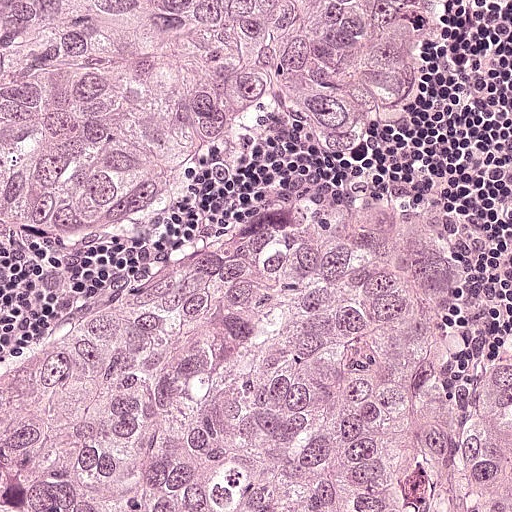
H&E-stained section of a sentinel lymph node (breast cancer), from a whole-slide image, viewed at about 20×: the field is about 0.25 mm across.
Question: Is any metastatic breast cancer visible in this crop?
Answer: Yes.
Boundaries of two metastatic tumour regions, simplified and listed clockwise, largest first: region 1: (426, 196), (452, 226), (464, 284), (443, 306), (456, 342), (450, 406), (511, 352), (511, 511), (0, 511), (0, 383), (332, 202); region 2: (0, 0), (427, 0), (417, 90), (369, 146), (317, 148), (252, 117), (128, 230), (88, 245), (0, 245).
Tumour covers about 75% of the frame.

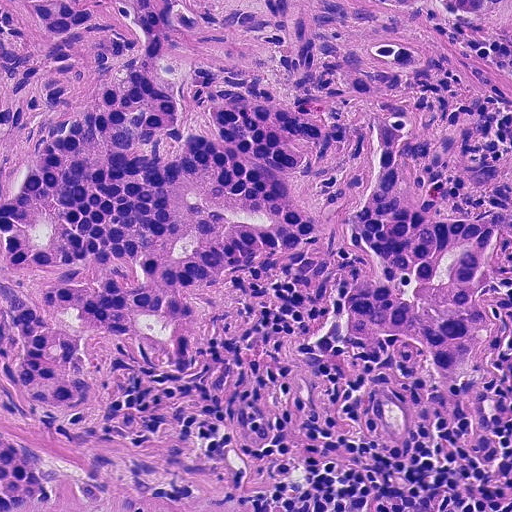
This is a crop of a whole-slide image: an H&E-stained breast-cancer sentinel lymph node section at roughly 20× magnification (the crop spans about 0.23 mm).
Question: Is any metastatic breast cancer visible in this crop?
Answer: Yes.
Four metastatic tumour regions, each outlined as a closed clockwise path in crop pixels (x, y), largest first: region 1: (0, 0), (369, 0), (448, 50), (456, 84), (381, 97), (452, 194), (511, 214), (485, 278), (495, 346), (440, 389), (340, 328), (346, 280), (288, 302), (278, 272), (199, 292), (184, 389), (135, 342), (101, 348), (88, 412), (0, 419); region 2: (0, 420), (22, 427), (53, 444), (62, 477), (56, 510), (0, 511); region 3: (409, 0), (501, 0), (474, 21), (440, 18); region 4: (503, 0), (511, 0), (511, 42), (510, 38), (504, 4).
The annotated tumour makes up about 65% of the crop.

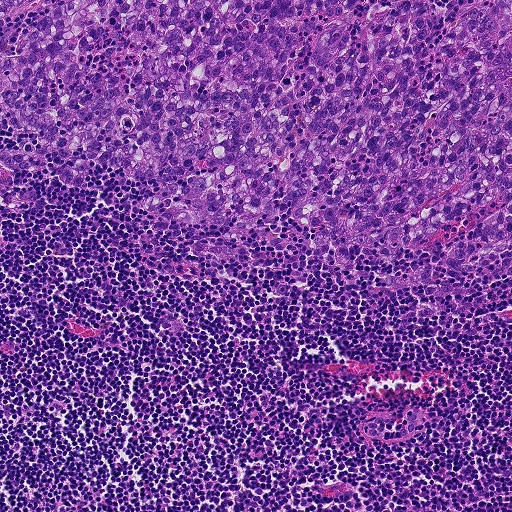
Lymph node section stained with H&E, from a whole-slide image of a breast-cancer sentinel node. Magnification about 10×, about 0.46 mm across the frame.
Question: Is any metastatic breast cancer visible in this crop?
Answer: Yes.
Metastatic tumour outline, simplified to 22 points and listed clockwise in crop pixels (x, y): (0, 0), (511, 0), (511, 285), (444, 299), (370, 286), (423, 258), (366, 272), (279, 217), (173, 220), (175, 204), (145, 208), (161, 187), (105, 164), (90, 161), (78, 189), (64, 185), (54, 152), (9, 171), (0, 191), (0, 158), (38, 136), (6, 133).
About 45% of the image area is annotated as tumour.

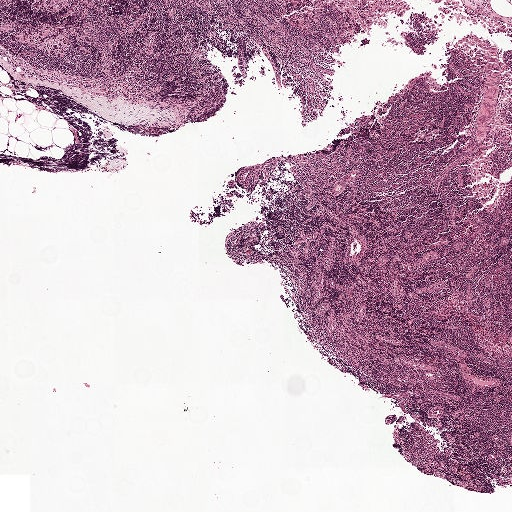
This is a crop of a whole-slide image: an H&E-stained breast-cancer sentinel lymph node section at roughly 2.5× magnification (the crop spans about 2.0 mm).
Question: Is any metastatic breast cancer visible in this crop?
Answer: No. No metastatic tumour is outlined in this field.